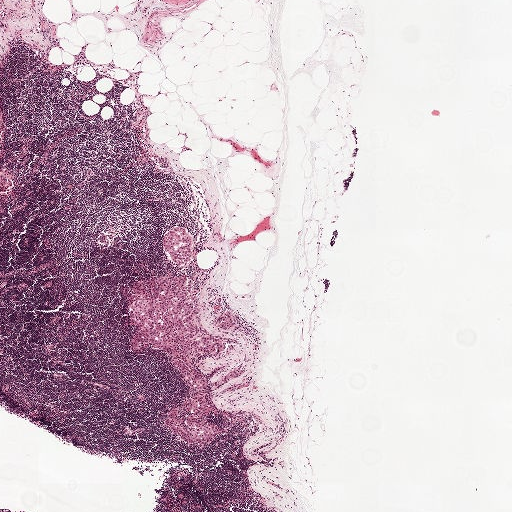
A 2.0-mm field of an H&E-stained sentinel lymph node from a breast-cancer patient (whole-slide image), shown at about 2.5×.
Four metastatic tumour regions, each outlined as a closed clockwise path in crop pixels (x, y), largest first: region 1: (166, 275), (181, 277), (200, 308), (201, 329), (223, 345), (218, 353), (195, 355), (211, 406), (205, 419), (220, 430), (207, 444), (195, 446), (164, 427), (168, 413), (189, 396), (165, 354), (129, 351), (136, 329), (127, 306); region 2: (179, 227), (187, 231), (190, 236), (193, 247), (187, 264), (175, 265), (166, 254), (162, 239), (169, 229); region 3: (226, 312), (230, 314), (235, 320), (235, 323), (233, 327), (222, 330), (217, 328), (215, 322), (218, 316); region 4: (240, 365), (244, 372), (230, 383), (222, 383), (221, 380), (223, 375), (233, 368).
The annotated tumour makes up about 5% of the crop.